A 1.0-mm field of an H&E-stained sentinel lymph node from a breast-cancer patient (whole-slide image), shown at about 5×.
Question: 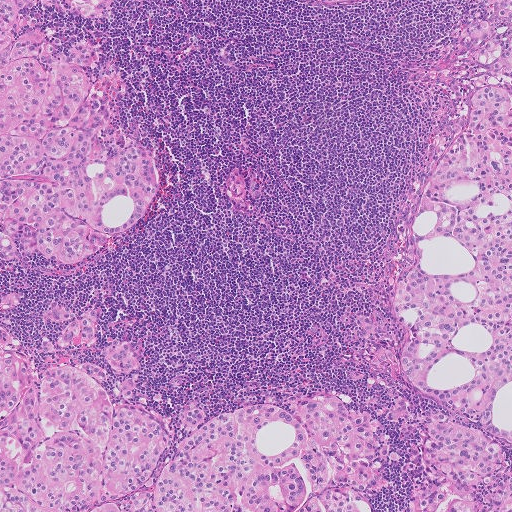
Estimate the proportion of this field that is metastatic tumour.

Choices:
 (A) about 10% to 20%
 (B) none: no tumour is outlined
 (C) about 25% to 45%
 (D) about 5% or less
 (E) about 50% or more

Answer: (E) about 50% or more
Boundaries of four metastatic tumour regions, simplified and listed clockwise, largest first: region 1: (0, 282), (26, 305), (21, 334), (74, 306), (126, 326), (145, 348), (141, 403), (164, 420), (184, 401), (239, 404), (300, 391), (331, 392), (383, 420), (394, 449), (380, 507), (0, 511); region 2: (449, 0), (511, 0), (511, 511), (405, 511), (416, 414), (442, 400), (417, 386), (405, 359), (407, 331), (378, 252), (424, 140), (423, 57), (460, 3); region 3: (0, 0), (126, 0), (112, 20), (55, 21), (86, 28), (125, 68), (130, 97), (148, 120), (155, 148), (147, 204), (116, 250), (90, 268), (0, 263); region 4: (236, 168), (244, 175), (246, 187), (244, 204), (238, 204), (230, 200), (224, 190), (224, 175), (229, 170).
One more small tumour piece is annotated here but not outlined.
About 55% of the field is tumour.